A 2.0-mm field of an H&E-stained sentinel lymph node from a breast-cancer patient (whole-slide image), shown at about 2.5×.
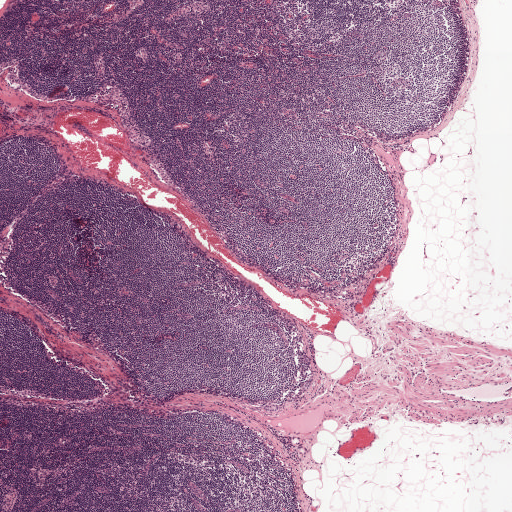
Outlines of two tumour regions, largest first (closed clockwise paths, crop pixels): region 1: (312, 377), (313, 381), (312, 384), (307, 391), (295, 400), (291, 401), (288, 401), (288, 400), (293, 397), (299, 392); region 2: (277, 404), (279, 405), (279, 409), (278, 411), (267, 411), (264, 410), (263, 408), (266, 405).
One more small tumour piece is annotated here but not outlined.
Under 5% of this field is tumour.